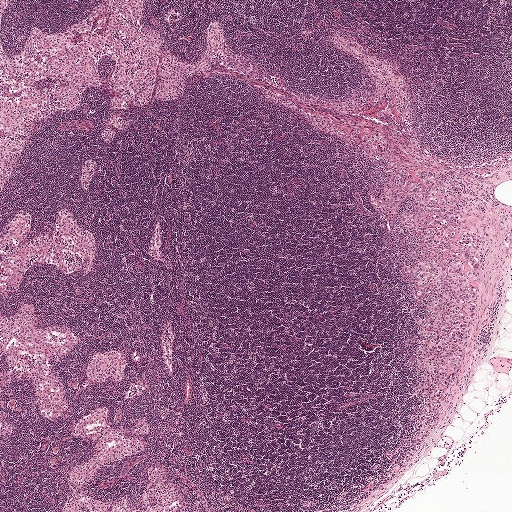
This is a crop of a whole-slide image: an H&E-stained breast-cancer sentinel lymph node section at roughly 2.5× magnification (the crop spans about 2.0 mm).
Three metastatic tumour regions, each outlined as a closed clockwise path in crop pixels (x, y), largest first: region 1: (428, 197), (459, 212), (463, 223), (456, 233), (474, 236), (483, 272), (459, 370), (428, 439), (405, 461), (427, 402), (415, 392), (418, 373), (408, 362), (416, 353), (417, 322), (443, 289), (439, 284), (418, 296), (404, 275), (402, 268), (428, 250), (420, 232), (396, 218), (402, 208); region 2: (380, 132), (386, 136), (384, 147), (378, 155), (367, 157), (361, 152), (363, 142), (361, 137), (368, 133); region 3: (424, 166), (434, 173), (436, 177), (436, 187), (432, 188), (425, 185), (416, 176), (415, 171).
Tumour covers about 5% of the frame.